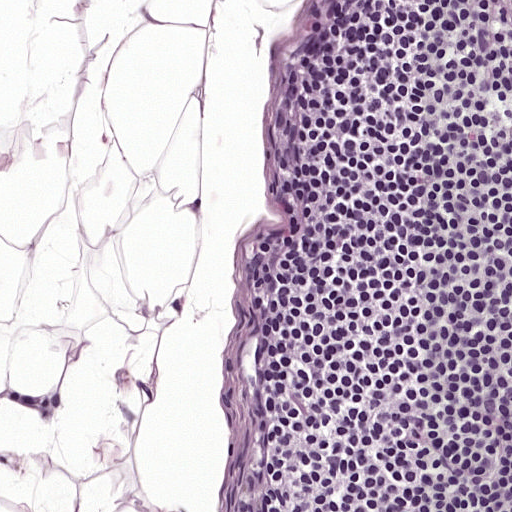
A 0.25-mm field of an H&E-stained sentinel lymph node from a breast-cancer patient (whole-slide image), shown at about 20×.